Image:
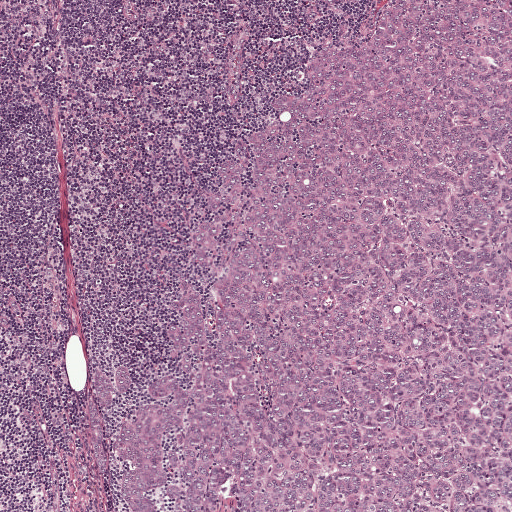
H&E-stained section of a sentinel lymph node (breast cancer), from a whole-slide image, viewed at about 5×: the field is about 1 mm across.
Question:
Where is the metastatic tumour in this field? Give each region's outline as (x, y) pixel points.
Answer:
Tumour region outline (a closed clockwise path, crop pixels): (391, 0), (511, 0), (511, 511), (239, 511), (228, 502), (215, 511), (121, 511), (94, 458), (94, 375), (118, 361), (156, 381), (166, 371), (168, 309), (240, 136), (319, 49), (344, 33), (371, 39).
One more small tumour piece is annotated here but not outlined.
About 60% of this field is tumour.